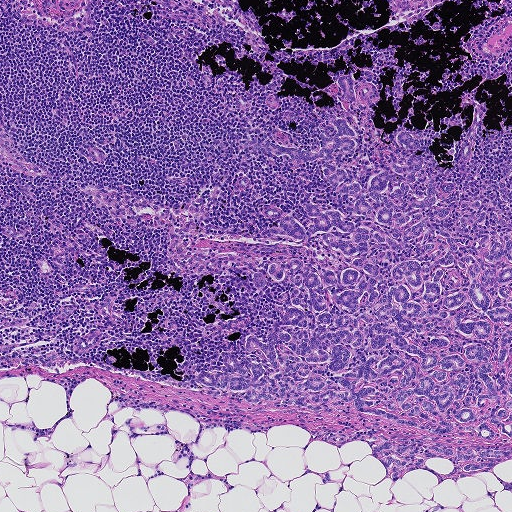
Lymph node section stained with H&E, from a whole-slide image of a breast-cancer sentinel node. Magnification about 5×, about 0.93 mm across the frame.
Question: Which parts of this field are metastatic tumour?
Answer: Boundaries of two metastatic tumour regions, simplified and listed clockwise, largest first: region 1: (328, 105), (357, 133), (337, 159), (364, 187), (404, 156), (398, 132), (454, 166), (483, 105), (466, 169), (436, 205), (450, 228), (468, 195), (489, 227), (511, 219), (511, 459), (394, 482), (367, 443), (312, 440), (199, 386), (221, 354), (265, 344), (294, 289), (254, 285), (279, 254), (261, 248), (345, 258), (267, 229), (305, 228), (312, 202), (358, 217), (319, 158), (252, 154), (252, 137), (319, 148), (337, 131); region 2: (503, 478), (511, 483), (511, 492), (510, 491), (500, 492), (502, 486), (495, 479).
Tumour covers about 25% of the frame.